Image:
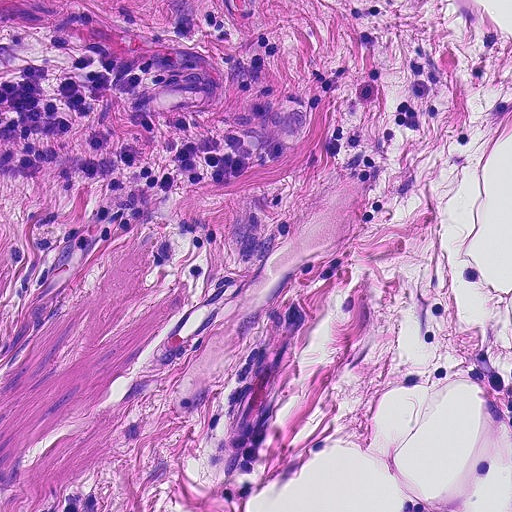
H&E-stained section of a sentinel lymph node (breast cancer), from a whole-slide image, viewed at about 20×: the field is about 0.23 mm across.
Question:
Does this lymph node field contain metastatic tumour?
Answer:
No: no metastatic tumour is outlined anywhere in this field.